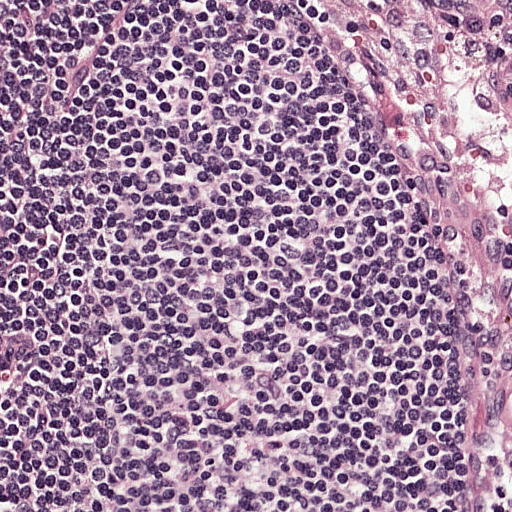
This is a crop of a whole-slide image: an H&E-stained breast-cancer sentinel lymph node section at roughly 20× magnification (the crop spans about 0.25 mm).